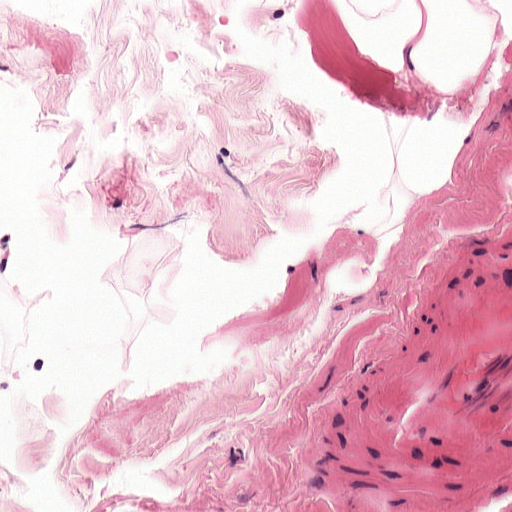
Lymph node section stained with H&E, from a whole-slide image of a breast-cancer sentinel node. Magnification about 20×, about 0.25 mm across the frame.